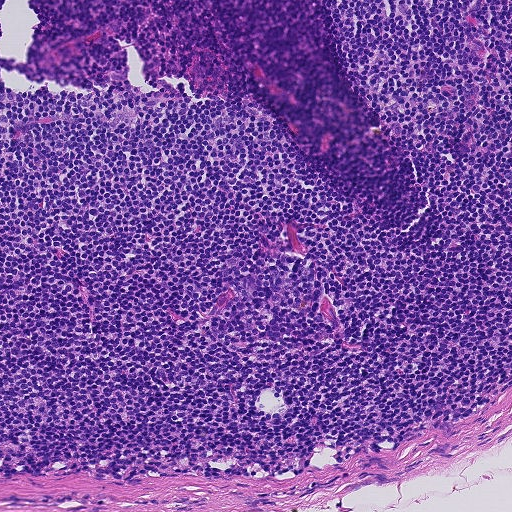
A 0.46-mm field of an H&E-stained sentinel lymph node from a breast-cancer patient (whole-slide image), shown at about 10×.
Question: Is there metastatic carcinoma in this field?
Answer: No. No metastatic tumour is outlined in this field.